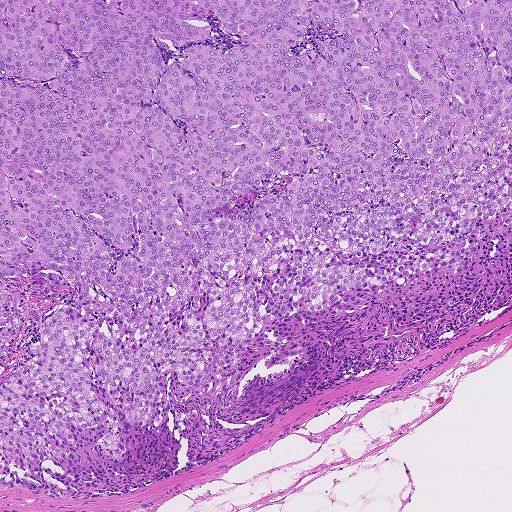
This is a crop of a whole-slide image: an H&E-stained breast-cancer sentinel lymph node section at roughly 5× magnification (the crop spans about 0.93 mm).
Metastatic tumour is annotated in this field.
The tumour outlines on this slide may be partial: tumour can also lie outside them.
The outlined metastatic tumour's edge, as a closed clockwise path of 24 points: (0, 0), (511, 0), (511, 209), (480, 222), (487, 244), (456, 273), (272, 324), (227, 378), (174, 396), (142, 430), (123, 418), (125, 385), (107, 397), (90, 362), (123, 458), (91, 474), (11, 463), (62, 497), (0, 485), (0, 383), (70, 286), (17, 280), (37, 309), (4, 362).
The annotated tumour makes up about 70% of the crop.